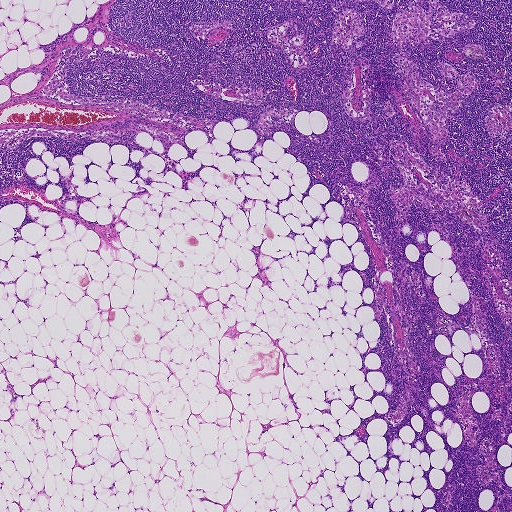
A 1.9-mm field of an H&E-stained sentinel lymph node from a breast-cancer patient (whole-slide image), shown at about 2.5×.
Question: Is any metastatic breast cancer visible in this crop?
Answer: No: no metastatic tumour is outlined anywhere in this field.